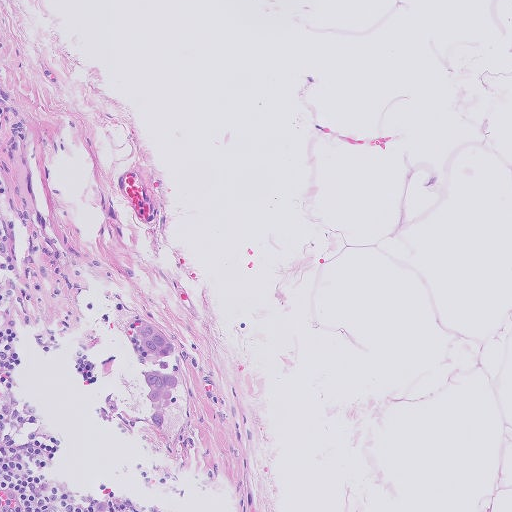
Lymph node section stained with H&E, from a whole-slide image of a breast-cancer sentinel node. Magnification about 10×, about 0.51 mm across the frame.
Two metastatic tumour regions, each outlined as a closed clockwise path in crop pixels (x, y), largest first: region 1: (146, 372), (173, 374), (178, 377), (178, 384), (172, 389), (170, 403), (165, 408), (165, 422), (162, 428), (156, 426), (152, 419), (150, 405), (147, 399), (147, 385), (143, 379); region 2: (140, 319), (147, 322), (166, 337), (175, 351), (168, 360), (168, 368), (162, 370), (156, 360), (150, 359), (135, 335), (132, 329), (133, 322).
The annotated tumour makes up under 5% of the crop.